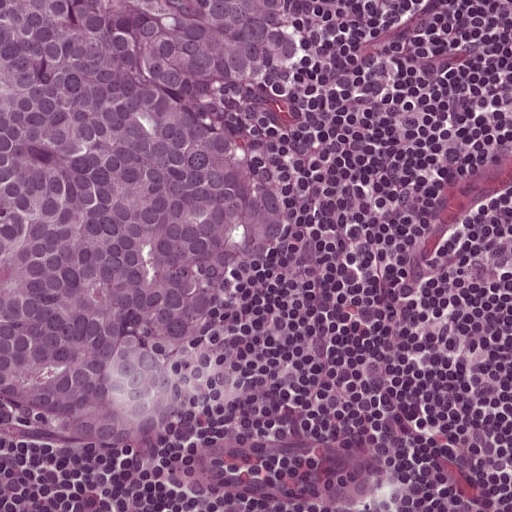
H&E-stained section of a sentinel lymph node (breast cancer), from a whole-slide image, viewed at about 20×: the field is about 0.25 mm across.
Tumour region outline (a closed clockwise path, crop pixels): (0, 0), (298, 0), (300, 87), (271, 267), (178, 442), (0, 473).
Tumour covers about 45% of the frame.